H&E-stained section of a sentinel lymph node (breast cancer), from a whole-slide image, viewed at about 10×: the field is about 0.5 mm across.
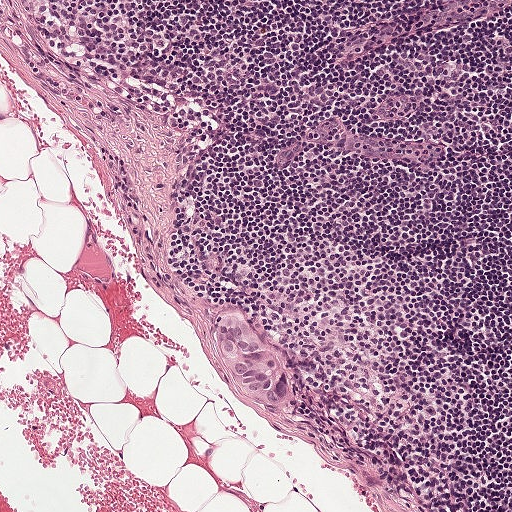
Question: Describe where the metastatic carcinoma lies in this crop.
Answer: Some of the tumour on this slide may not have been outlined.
Metastatic tumour outline, simplified to 12 points and listed clockwise in crop pixels (x, y): (232, 304), (249, 310), (282, 353), (290, 373), (290, 388), (282, 406), (272, 407), (261, 405), (227, 381), (222, 358), (210, 339), (214, 316).
Under 5% of the image area is annotated as tumour.